This is a crop of a whole-slide image: an H&E-stained breast-cancer sentinel lymph node section at roughly 40× magnification (the crop spans about 0.12 mm).
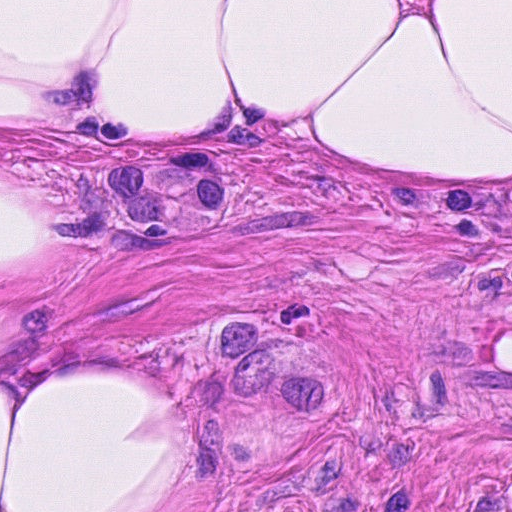
This field holds annotated metastatic tumour.
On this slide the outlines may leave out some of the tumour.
Outlines of two tumour regions, largest first (closed clockwise paths, crop pixels): region 1: (217, 317), (275, 319), (325, 352), (343, 408), (318, 460), (265, 482), (208, 461), (182, 402), (190, 340); region 2: (191, 144), (241, 175), (221, 229), (165, 250), (109, 229), (93, 172), (133, 146).
About 10% of the image area is annotated as tumour.